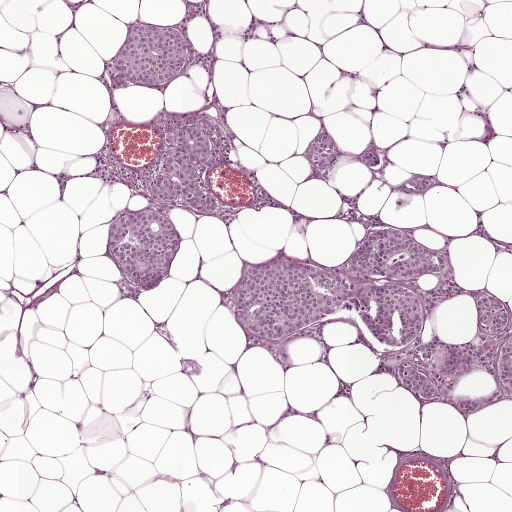
H&E-stained section of a sentinel lymph node (breast cancer), from a whole-slide image, viewed at about 5×: the field is about 1 mm across.
Outlines of the eight largest metastatic tumour regions, each a closed clockwise path in crop pixels (x, y), largest first: region 1: (388, 228), (446, 256), (446, 267), (418, 280), (374, 281), (416, 292), (424, 299), (419, 330), (404, 345), (372, 337), (365, 316), (349, 302), (280, 336), (248, 336), (234, 319), (239, 276), (277, 259), (330, 272), (348, 284), (358, 280), (359, 270), (351, 262), (355, 252), (368, 235); region 2: (142, 21), (165, 24), (176, 28), (184, 38), (189, 48), (188, 59), (184, 70), (177, 78), (155, 83), (131, 83), (110, 75), (109, 64), (122, 32), (131, 25); region 3: (135, 210), (157, 212), (176, 228), (181, 238), (176, 259), (161, 274), (156, 284), (146, 286), (135, 284), (127, 278), (114, 260), (109, 227), (115, 219); region 4: (191, 129), (201, 131), (210, 138), (211, 148), (198, 165), (196, 182), (212, 197), (217, 207), (210, 214), (200, 212), (182, 199), (161, 200), (151, 196), (150, 186), (157, 166), (174, 151), (174, 140), (181, 132); region 5: (488, 294), (498, 300), (506, 307), (509, 316), (509, 327), (501, 333), (490, 334), (482, 327), (477, 318), (476, 308), (478, 297); region 6: (328, 134), (331, 137), (336, 150), (335, 158), (324, 166), (312, 163), (306, 146), (320, 135); region 7: (452, 348), (466, 352), (470, 358), (471, 365), (469, 372), (455, 375), (444, 373), (438, 368), (437, 361), (445, 350); region 8: (408, 367), (418, 371), (433, 385), (435, 391), (432, 400), (422, 397), (403, 385), (401, 375).
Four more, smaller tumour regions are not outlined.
Tumour covers about 10% of the frame.